Question: 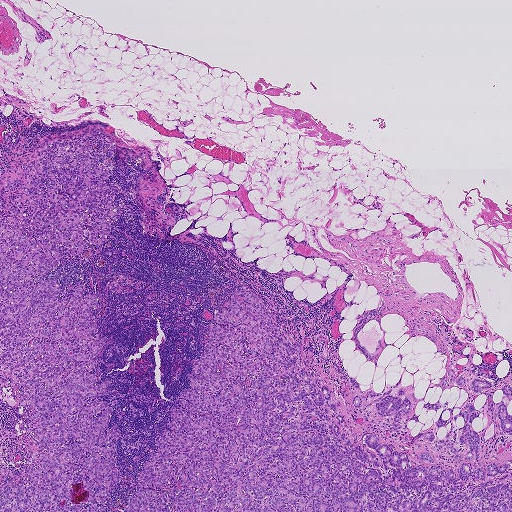
H&E-stained section of a sentinel lymph node (breast cancer), from a whole-slide image, viewed at about 2.5×: the field is about 1.9 mm across.
Roughly what share of this field is metastatic tumour?

Choices:
 (A) about 50% or more
 (B) about 10% to 20%
 (C) about 25% to 45%
 (D) none: no tumour is outlined
 (E) about 5% or less

Answer: (C) about 25% to 45%
Outlines of six tumour regions, largest first (closed clockwise paths, crop pixels): region 1: (242, 289), (301, 346), (331, 393), (321, 410), (337, 405), (350, 441), (373, 431), (412, 466), (429, 469), (427, 451), (458, 474), (465, 462), (511, 459), (511, 511), (133, 511), (169, 407), (182, 410), (206, 326); region 2: (54, 140), (86, 144), (123, 192), (112, 246), (63, 256), (43, 279), (58, 300), (73, 285), (99, 299), (98, 341), (113, 336), (98, 398), (113, 408), (121, 476), (105, 511), (0, 511), (2, 481), (25, 475), (37, 444), (30, 394), (0, 367), (0, 176); region 3: (441, 392), (440, 401), (442, 403), (447, 400), (450, 402), (448, 408), (452, 407), (456, 402), (453, 417), (469, 402), (474, 401), (475, 409), (480, 413), (479, 417), (472, 421), (471, 426), (481, 437), (479, 460), (454, 459), (454, 456), (445, 447), (439, 451), (435, 449), (435, 444), (438, 440), (444, 439), (447, 432), (445, 427), (436, 427), (435, 423), (443, 408), (435, 414), (434, 410), (426, 412), (426, 408), (421, 408), (423, 402), (429, 400), (429, 403), (435, 402); region 4: (400, 387), (405, 389), (410, 402), (409, 412), (401, 418), (400, 433), (385, 430), (392, 425), (389, 419), (392, 416), (380, 417), (375, 404), (370, 403), (369, 399), (377, 397), (369, 397), (366, 393), (370, 389), (373, 393), (383, 393), (392, 388), (390, 394), (397, 396), (396, 391); region 5: (508, 384), (511, 388), (511, 431), (507, 432), (502, 431), (500, 426), (500, 421), (497, 417), (496, 413), (496, 408), (498, 403), (502, 400), (503, 394), (500, 390), (502, 385); region 6: (477, 378), (487, 379), (491, 382), (492, 386), (482, 389), (479, 393), (474, 393), (471, 389), (471, 384), (473, 379).
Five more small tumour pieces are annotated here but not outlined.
About 30% of the field is tumour.